H&E-stained section of a sentinel lymph node (breast cancer), from a whole-slide image, viewed at about 2.5×: the field is about 2.0 mm across.
Image:
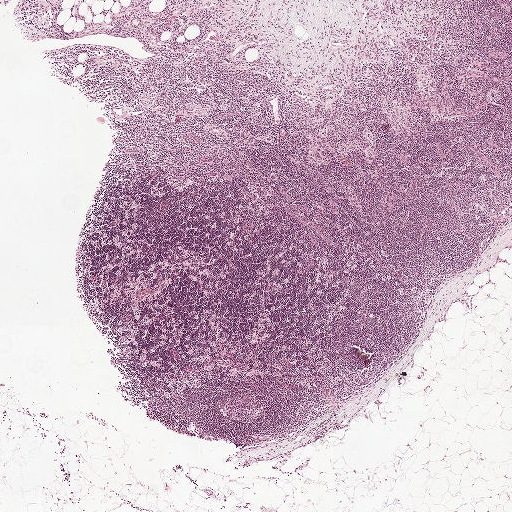
Question:
Does this lymph node field contain metastatic tumour?
Answer:
No. No metastatic tumour is outlined in this field.